A 2.0-mm field of an H&E-stained sentinel lymph node from a breast-cancer patient (whole-slide image), shown at about 2.5×.
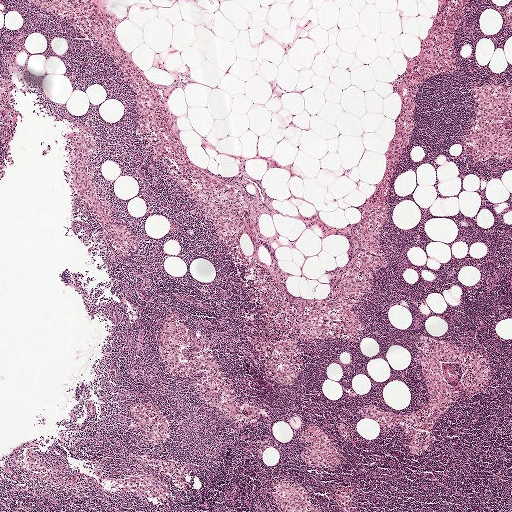
Question: Does this lymph node field contain metastatic tumour?
Answer: No: no metastatic tumour is outlined anywhere in this field.